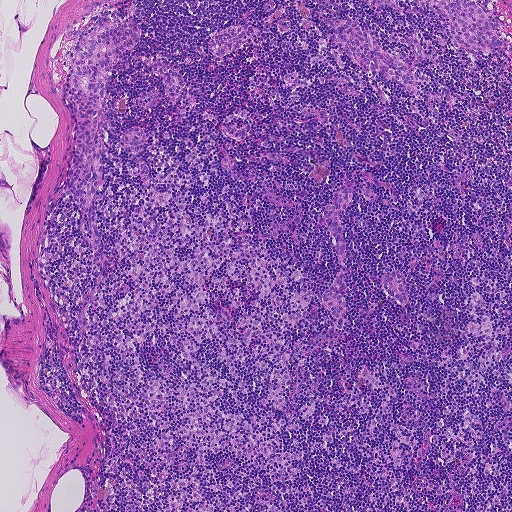
This is a crop of a whole-slide image: an H&E-stained breast-cancer sentinel lymph node section at roughly 5× magnification (the crop spans about 0.93 mm).
Outlines of the eight largest metastatic tumour regions, each a closed clockwise path in crop pixels (x, y), largest first: region 1: (126, 21), (139, 24), (142, 37), (139, 43), (116, 55), (105, 71), (110, 76), (97, 111), (99, 125), (95, 137), (103, 148), (91, 227), (96, 247), (91, 246), (88, 225), (83, 223), (80, 207), (70, 194), (69, 178), (77, 146), (70, 80), (77, 53), (101, 30); region 2: (356, 18), (361, 27), (375, 32), (376, 42), (383, 52), (390, 54), (392, 48), (398, 50), (408, 59), (414, 59), (410, 47), (394, 41), (393, 38), (405, 40), (411, 37), (417, 40), (424, 58), (412, 66), (423, 68), (421, 73), (430, 78), (415, 86), (422, 99), (412, 102), (407, 91), (396, 82), (378, 72), (372, 77), (366, 77), (346, 52), (339, 55), (338, 47), (332, 47), (330, 41), (337, 19), (341, 23); region 3: (412, 0), (473, 0), (484, 13), (497, 20), (501, 33), (496, 37), (501, 47), (491, 50), (486, 56), (469, 55), (453, 46), (448, 19); region 4: (346, 179), (349, 180), (352, 192), (352, 204), (346, 208), (341, 226), (346, 246), (342, 264), (345, 283), (341, 295), (347, 306), (341, 317), (335, 318), (323, 304), (321, 298), (339, 271), (334, 240), (325, 222), (323, 210), (332, 201), (340, 183); region 5: (246, 25), (259, 30), (224, 55), (220, 55), (211, 51), (209, 46), (212, 38), (227, 27); region 6: (156, 56), (160, 62), (180, 73), (184, 85), (176, 102), (172, 103), (164, 90), (163, 76), (154, 73), (150, 65), (146, 65), (143, 61), (146, 59); region 7: (392, 270), (399, 270), (403, 275), (406, 288), (406, 300), (404, 305), (384, 291), (382, 285), (384, 275); region 8: (140, 127), (144, 130), (146, 140), (142, 150), (131, 152), (121, 149), (118, 144), (124, 129).
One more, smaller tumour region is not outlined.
About 5% of the image area is annotated as tumour.